Image:
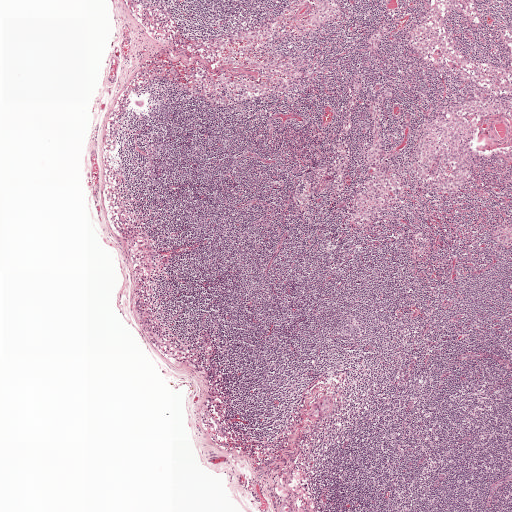
Lymph node section stained with H&E, from a whole-slide image of a breast-cancer sentinel node. Magnification about 2.5×, about 2.0 mm across the frame.
Question:
Which parts of this field are metastatic tumour? Answer with the outline of each region, in pixels.
Answer:
Boundaries of two metastatic tumour regions, simplified and listed clockwise, largest first: region 1: (328, 395), (332, 397), (332, 409), (328, 414), (318, 418), (313, 418), (308, 415), (315, 403); region 2: (284, 503), (288, 503), (296, 507), (297, 511), (278, 511), (278, 510).
Under 5% of this field is tumour.